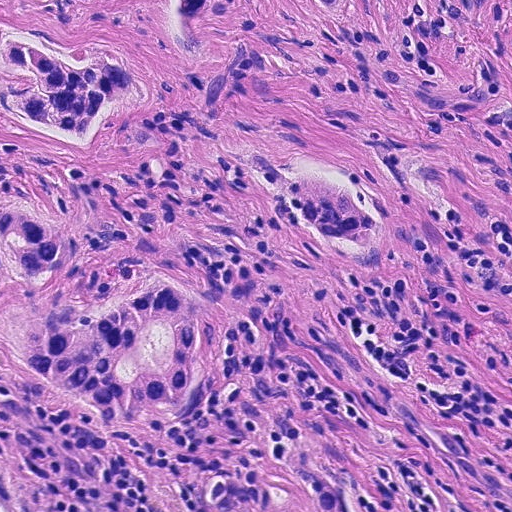
H&E-stained section of a sentinel lymph node (breast cancer), from a whole-slide image, viewed at about 20×: the field is about 0.23 mm across.
Question: Which parts of this field are metastatic tumour?
Answer: Five metastatic tumour regions, each outlined as a closed clockwise path in crop pixels (x, y), largest first: region 1: (166, 275), (191, 296), (204, 324), (196, 390), (176, 416), (144, 426), (110, 423), (24, 372), (9, 342), (26, 316), (52, 296), (74, 293), (106, 301); region 2: (13, 28), (74, 52), (138, 60), (152, 88), (100, 128), (78, 151), (18, 124), (0, 110), (0, 38); region 3: (279, 161), (310, 176), (366, 207), (379, 226), (349, 236), (317, 239), (290, 220), (272, 193); region 4: (0, 194), (22, 200), (50, 218), (63, 249), (40, 272), (0, 277); region 5: (303, 0), (352, 0), (352, 4), (324, 22), (319, 22).
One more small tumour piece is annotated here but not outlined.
Tumour covers about 15% of the frame.